This is a crop of a whole-slide image: an H&E-stained breast-cancer sentinel lymph node section at roughly 2.5× magnification (the crop spans about 1.9 mm).
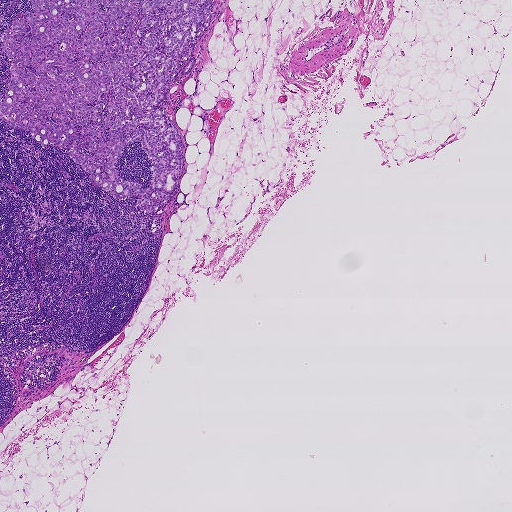
Boundaries of two metastatic tumour regions, simplified and listed clockwise, largest first: region 1: (31, 0), (215, 0), (209, 27), (192, 50), (190, 73), (180, 71), (155, 108), (173, 109), (182, 146), (180, 179), (163, 214), (140, 213), (140, 199), (112, 197), (66, 148), (44, 147), (0, 118), (10, 64), (0, 36), (23, 12), (34, 13); region 2: (196, 91), (197, 102), (199, 106), (203, 109), (208, 110), (212, 108), (215, 106), (206, 115), (210, 124), (210, 134), (208, 138), (202, 137), (200, 130), (202, 129), (203, 120), (195, 115), (191, 116), (186, 108), (181, 107), (181, 102), (185, 98), (186, 94), (189, 96), (194, 96).
Tumour covers about 10% of the frame.